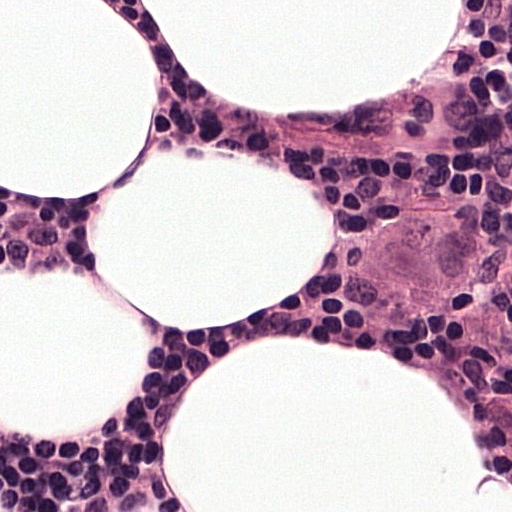
A 0.12-mm field of an H&E-stained sentinel lymph node from a breast-cancer patient (whole-slide image), shown at about 40×.
Tumour region outline (a closed clockwise path, crop pixels): (384, 211), (438, 211), (460, 214), (497, 230), (511, 245), (511, 269), (503, 292), (494, 305), (444, 329), (366, 324), (347, 305), (347, 242), (353, 230), (375, 217), (397, 217).
About 5% of this field is tumour.